This is a crop of a whole-slide image: an H&E-stained breast-cancer sentinel lymph node section at roughly 20× magnification (the crop spans about 0.25 mm).
Image:
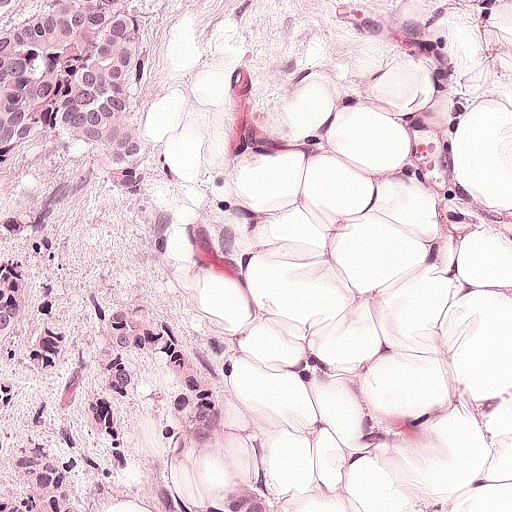
Question:
Outline the metastatic carcinoma in this image, as closed paths of (x, y) pixel coordinates.
Answer:
Tumour region outline (a closed clockwise path, crop pixels): (0, 0), (480, 0), (472, 23), (429, 34), (431, 50), (472, 76), (472, 98), (360, 66), (320, 24), (246, 14), (207, 34), (157, 108), (160, 167), (222, 230), (222, 301), (296, 506), (0, 511).
Tumour covers about 50% of the frame.